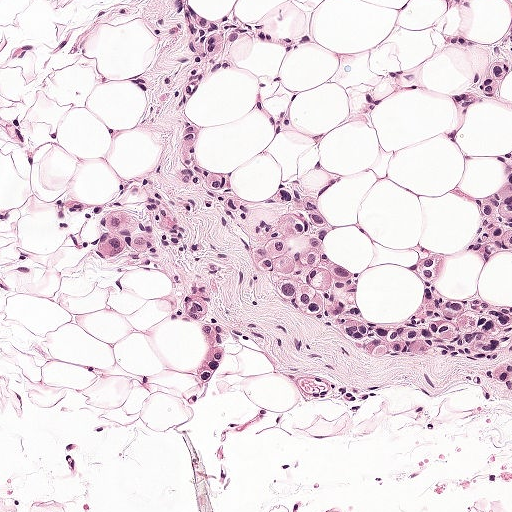
H&E-stained section of a sentinel lymph node (breast cancer), from a whole-slide image, viewed at about 10×: the field is about 0.5 mm across.
Outlines of three tumour regions, largest first (closed clockwise paths, crop pixels): region 1: (194, 0), (236, 28), (185, 100), (200, 169), (250, 196), (286, 178), (320, 178), (313, 200), (329, 232), (321, 244), (358, 268), (368, 311), (415, 306), (400, 254), (414, 238), (435, 250), (435, 289), (511, 298), (511, 363), (426, 358), (319, 323), (176, 200), (156, 165), (175, 2); region 2: (511, 0), (511, 70), (493, 89), (489, 99), (472, 104), (466, 110), (454, 142), (445, 142), (444, 93), (462, 78), (462, 60), (435, 50), (430, 42), (430, 32), (466, 37), (490, 37), (502, 25), (502, 8), (499, 1); region 3: (511, 146), (511, 264), (476, 251), (462, 240), (462, 230), (470, 217), (466, 193), (498, 179), (498, 171), (488, 159), (504, 147).
The annotated tumour makes up about 15% of the crop.